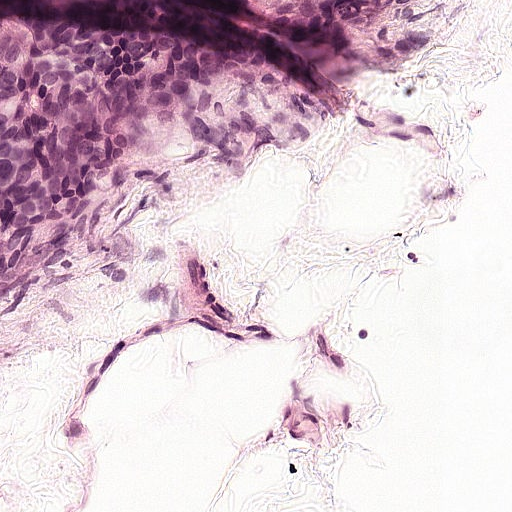
A 0.25-mm field of an H&E-stained sentinel lymph node from a breast-cancer patient (whole-slide image), shown at about 20×.
Metastatic tumour outline, simplified to 9 points and listed clockwise in crop pixels (x, y): (0, 5), (176, 53), (181, 70), (173, 94), (152, 108), (154, 122), (130, 168), (92, 218), (0, 290).
Tumour covers about 10% of the frame.